This is a crop of a whole-slide image: an H&E-stained breast-cancer sentinel lymph node section at roughly 20× magnification (the crop spans about 0.25 mm).
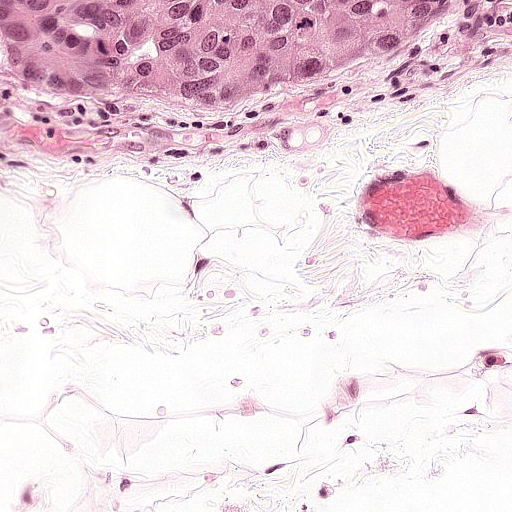
The outlined metastatic tumour's edge, as a closed clockwise path of 7 points: (0, 0), (475, 0), (448, 44), (405, 78), (237, 143), (87, 128), (0, 89).
About 20% of this field is tumour.